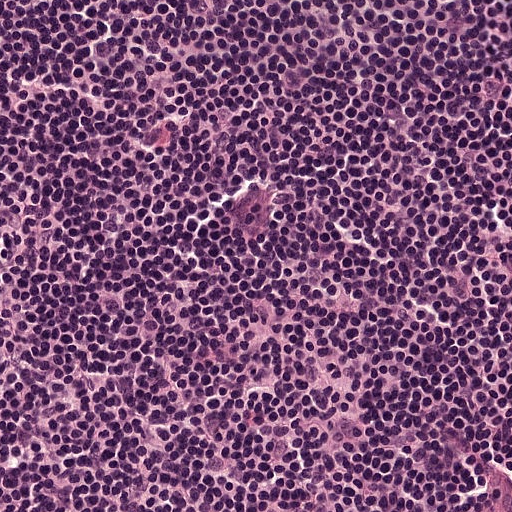
H&E-stained section of a sentinel lymph node (breast cancer), from a whole-slide image, viewed at about 20×: the field is about 0.25 mm across.